Image:
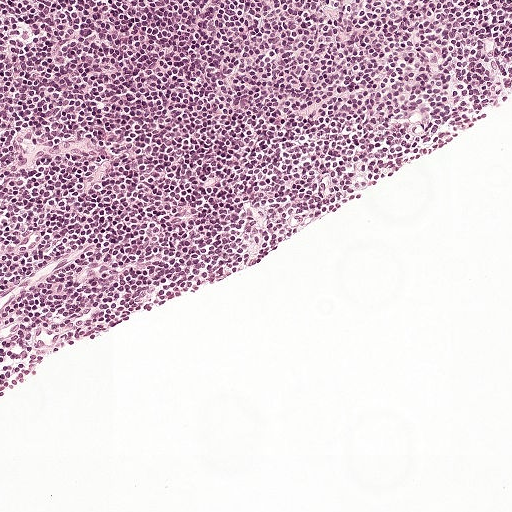
Lymph node section stained with H&E, from a whole-slide image of a breast-cancer sentinel node. Magnification about 10×, about 0.5 mm across the frame.
Question:
Is there metastatic carcinoma in this field?
Answer:
No, this field holds no outlined metastasis.